A 0.25-mm field of an H&E-stained sentinel lymph node from a breast-cancer patient (whole-slide image), shown at about 20×.
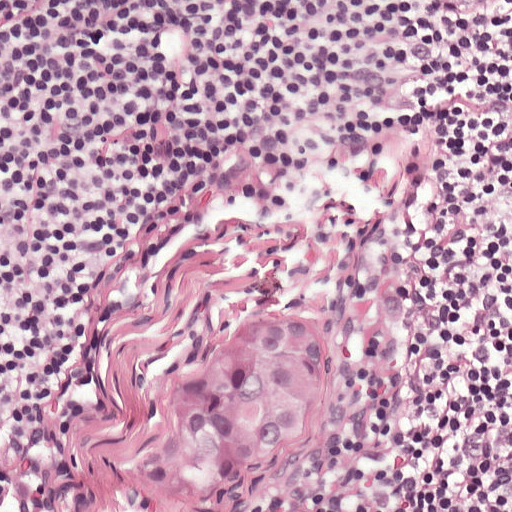
Tumour region outline (a closed clockwise path, crop pixels): (294, 310), (320, 322), (329, 366), (327, 418), (292, 459), (216, 500), (175, 500), (134, 467), (148, 428), (174, 399), (185, 372).
About 10% of this field is tumour.